Lymph node section stained with H&E, from a whole-slide image of a breast-cancer sentinel node. Magnification about 5×, about 1 mm across the frame.
Image:
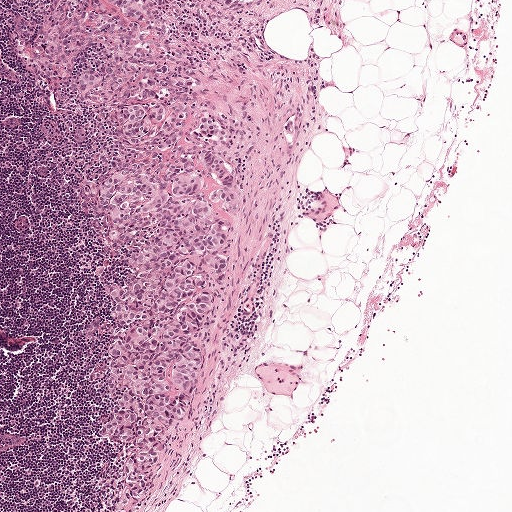
Question:
Does this lymph node field contain metastatic tumour?
Answer:
Yes.
Outlines of two tumour regions, largest first (closed clockwise paths, crop pixels): region 1: (127, 43), (194, 72), (189, 114), (225, 120), (243, 187), (211, 339), (139, 511), (109, 511), (130, 454), (106, 433), (111, 394), (91, 374), (108, 356), (110, 293), (162, 227), (154, 217), (112, 240), (85, 200), (80, 185), (133, 149), (116, 114), (69, 87); region 2: (108, 0), (147, 0), (148, 24), (140, 25), (129, 20).
About 15% of this field is tumour.